Question: 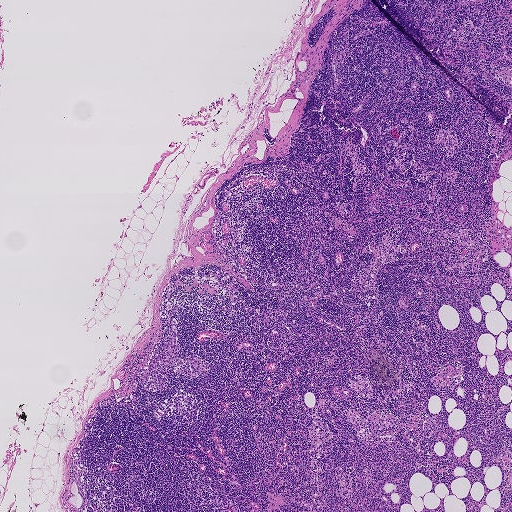
This is a crop of a whole-slide image: an H&E-stained breast-cancer sentinel lymph node section at roughly 2.5× magnification (the crop spans about 1.9 mm).
Estimate the proportion of this field that is metastatic tumour.

Choices:
 (A) about 10% to 20%
 (B) about 25% to 45%
 (C) about 5% or less
 (D) none: no tumour is outlined
 (E) about 50% or more

Answer: (C) about 5% or less
Under 5% of the field is tumour.
Metastatic tumour outline, simplified to 38 points and listed clockwise in crop pixels (x, y): (173, 317), (177, 323), (176, 329), (180, 348), (178, 356), (182, 359), (189, 354), (196, 354), (209, 361), (210, 368), (205, 371), (204, 374), (201, 372), (192, 379), (180, 373), (179, 378), (174, 378), (175, 373), (171, 371), (168, 374), (170, 380), (163, 391), (158, 390), (145, 390), (141, 385), (141, 376), (148, 371), (149, 360), (153, 354), (151, 351), (154, 351), (157, 346), (161, 351), (163, 350), (164, 340), (170, 342), (170, 340), (166, 338).